Question: 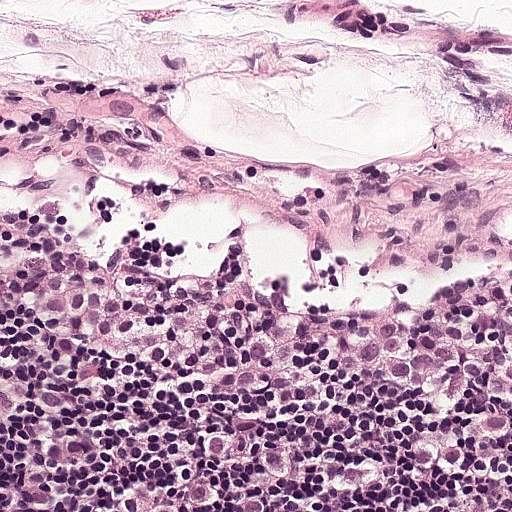
This is a crop of a whole-slide image: an H&E-stained breast-cancer sentinel lymph node section at roughly 20× magnification (the crop spans about 0.25 mm).
About how much of this crop is taken up by metastatic carcinoma?

Choices:
 (A) about 5% or less
 (B) about 25% to 45%
 (C) none: no tumour is outlined
 (D) about 50% or more
 (E) about 10% to 20%

Answer: (B) about 25% to 45%
About 45% of the field is tumour.
The outlined metastatic tumour's edge, as a closed clockwise path of 7 points: (0, 130), (382, 268), (511, 274), (511, 511), (471, 511), (304, 434), (0, 405).